Image:
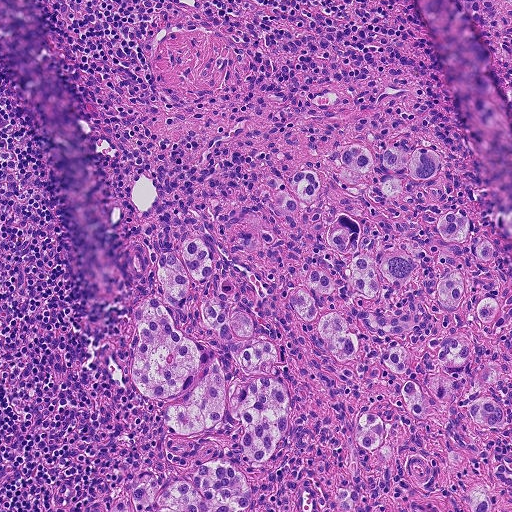
H&E-stained section of a sentinel lymph node (breast cancer), from a whole-slide image, viewed at about 10×: the field is about 0.46 mm across.
Question:
Does this lymph node field contain metastatic tumour?
Answer:
Yes.
Outlines of six tumour regions, largest first (closed clockwise paths, crop pixels): region 1: (194, 238), (214, 272), (192, 280), (188, 298), (228, 302), (278, 346), (286, 430), (265, 468), (242, 454), (242, 427), (218, 430), (254, 490), (249, 511), (110, 511), (139, 475), (166, 481), (167, 403), (128, 377), (132, 318), (136, 304), (162, 296), (152, 262); region 2: (465, 211), (495, 249), (489, 260), (461, 246), (462, 272), (507, 316), (488, 328), (464, 302), (446, 310), (437, 286), (452, 268), (420, 266), (428, 312), (408, 344), (466, 333), (471, 367), (497, 374), (486, 396), (507, 426), (483, 428), (437, 400), (430, 422), (417, 420), (398, 389), (408, 379), (386, 365), (356, 388), (288, 302), (303, 260), (337, 274), (349, 257), (326, 242), (330, 219), (356, 216), (362, 253), (376, 258), (402, 244), (439, 250), (439, 214); region 3: (344, 144), (356, 144), (380, 154), (395, 146), (407, 150), (420, 145), (432, 147), (440, 158), (438, 170), (429, 179), (416, 180), (404, 175), (411, 191), (403, 202), (378, 204), (366, 197), (352, 196), (340, 188), (326, 161), (333, 151); region 4: (310, 169), (321, 175), (321, 188), (313, 199), (299, 200), (302, 210), (290, 213), (278, 209), (266, 186), (271, 175), (282, 180), (290, 191), (288, 180), (298, 171); region 5: (372, 412), (383, 420), (385, 431), (384, 444), (373, 452), (361, 449), (354, 438), (360, 416); region 6: (473, 488), (486, 488), (490, 499), (490, 511), (473, 511), (471, 500).
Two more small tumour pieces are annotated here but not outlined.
About 25% of the image area is annotated as tumour.